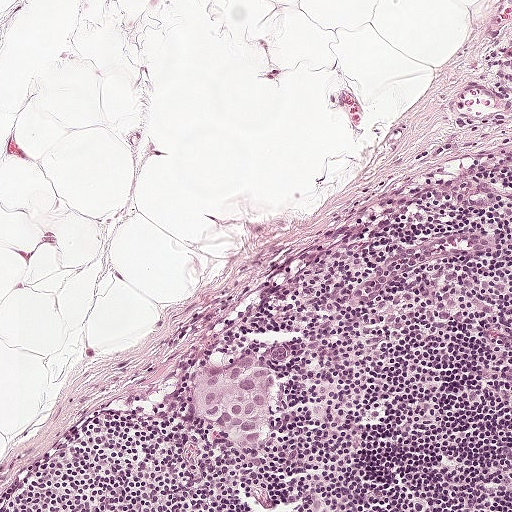
This is a crop of a whole-slide image: an H&E-stained breast-cancer sentinel lymph node section at roughly 10× magnification (the crop spans about 0.5 mm).
Question: Show where the tumour is in this image.
Answer: Metastatic tumour outline, simplified to 15 points and listed clockwise in crop pixels (x, y): (244, 354), (254, 356), (271, 369), (271, 386), (263, 411), (264, 442), (260, 449), (249, 450), (239, 447), (218, 427), (207, 427), (188, 414), (195, 379), (204, 372), (236, 360).
The annotated tumour makes up under 5% of the crop.

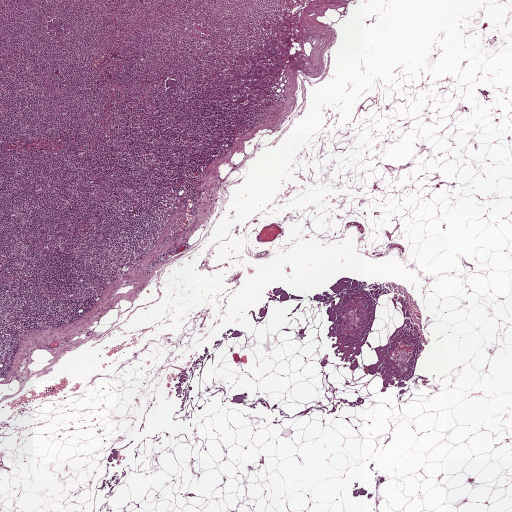
H&E-stained section of a sentinel lymph node (breast cancer), from a whole-slide image, viewed at about 2.5×: the field is about 2.0 mm across.
Question: Show where the tumour is in this image.
Answer: One metastatic tumour region; its boundary, reduced to 23 corners and listed clockwise: (282, 11), (300, 13), (298, 37), (300, 43), (293, 43), (279, 81), (279, 95), (275, 94), (259, 109), (261, 115), (258, 123), (254, 122), (252, 109), (245, 112), (238, 108), (225, 108), (218, 85), (237, 55), (248, 49), (260, 48), (269, 34), (269, 26), (280, 19).
Under 5% of the image area is annotated as tumour.

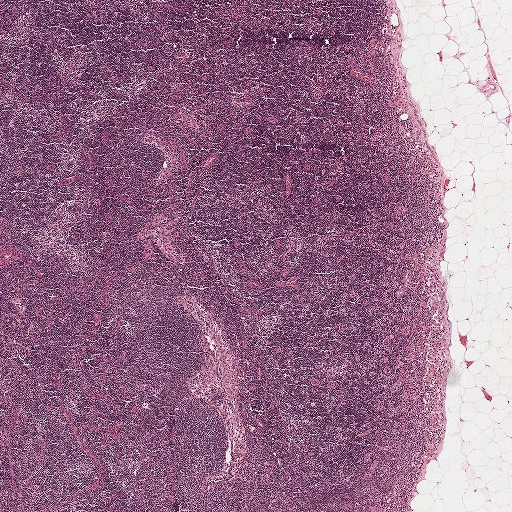
A 2.0-mm field of an H&E-stained sentinel lymph node from a breast-cancer patient (whole-slide image), shown at about 2.5×.
Question: Show where the tumour is in this image.
Answer: Boundaries of two metastatic tumour regions, simplified and listed clockwise, largest first: region 1: (432, 274), (435, 274), (436, 284), (437, 287), (445, 290), (445, 294), (444, 298), (442, 298), (438, 298), (435, 290), (433, 289), (428, 288), (426, 286), (427, 280), (430, 276); region 2: (436, 297), (440, 301), (440, 302), (440, 307), (439, 311), (435, 312), (430, 312), (428, 311), (427, 308), (427, 304), (428, 301), (432, 298).
The annotated tumour makes up under 5% of the crop.

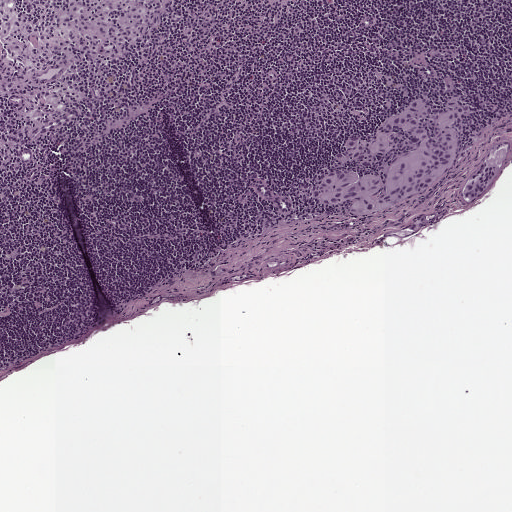
This is a crop of a whole-slide image: an H&E-stained breast-cancer sentinel lymph node section at roughly 5× magnification (the crop spans about 1 mm).
Question: Show where the tumour is in this image.
Answer: Boundaries of three metastatic tumour regions, simplified and listed clockwise, largest first: region 1: (449, 74), (457, 82), (460, 96), (474, 111), (454, 159), (423, 196), (361, 217), (353, 216), (345, 204), (322, 206), (297, 190), (297, 182), (303, 179), (360, 163), (328, 166), (326, 158), (348, 135), (363, 138), (416, 96), (424, 96), (437, 108), (446, 97), (442, 77); region 2: (490, 161), (498, 163), (499, 169), (483, 196), (477, 201), (466, 203), (462, 198), (462, 193), (466, 178), (482, 162); region 3: (421, 213), (429, 221), (427, 227), (421, 232), (413, 232), (409, 227), (410, 219), (415, 215).
Tumour covers about 5% of the frame.